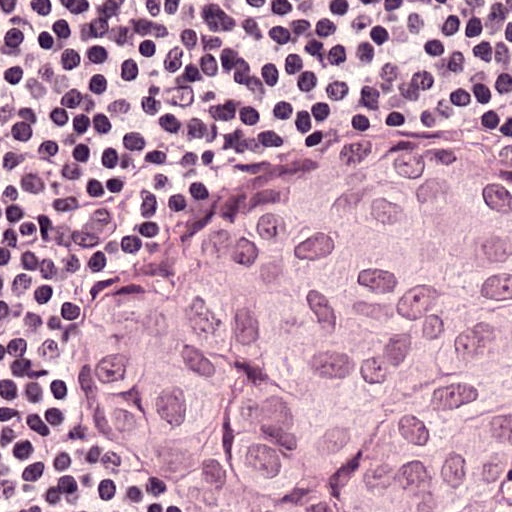
Lymph node section stained with H&E, from a whole-slide image of a breast-cancer sentinel node. Magnification about 40×, about 0.12 mm across the frame.
This field holds annotated metastatic tumour.
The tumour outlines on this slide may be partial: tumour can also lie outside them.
Metastatic tumour outline, simplified to 11 points and listed clockwise in crop pixels (x, y): (287, 134), (324, 148), (405, 134), (511, 137), (511, 499), (499, 511), (157, 511), (68, 389), (53, 334), (102, 297), (139, 230).
About 55% of the image area is annotated as tumour.